Question: 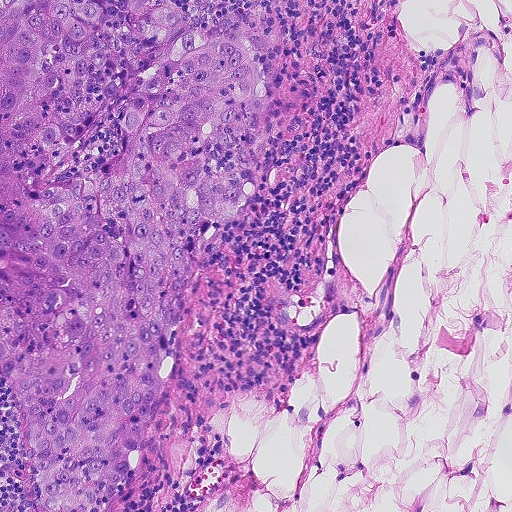
A 0.46-mm field of an H&E-stained sentinel lymph node from a breast-cancer patient (whole-slide image), shown at about 10×.
What fraction of the image area is metastatic tumour?

Choices:
 (A) about 5% or less
 (B) about 50% or more
 (C) none: no tumour is outlined
 (D) about 25% to 45%
 (E) about 10% to 20%

Answer: (D) about 25% to 45%
About 40% of the field is tumour.
Tumour region outline (a closed clockwise path, crop pixels): (0, 0), (167, 3), (213, 42), (250, 50), (269, 110), (251, 190), (197, 258), (170, 358), (174, 422), (111, 511), (44, 511), (7, 390).